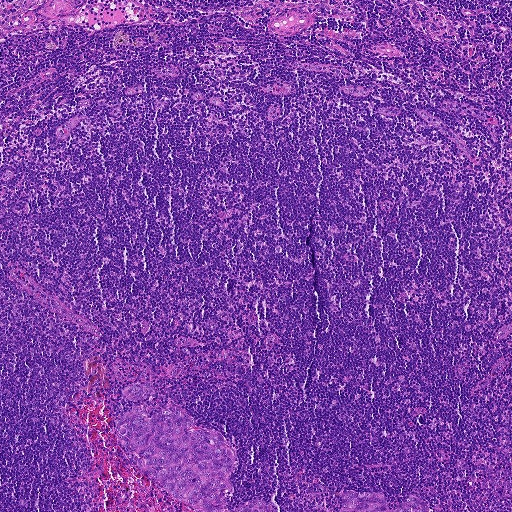
This is a crop of a whole-slide image: an H&E-stained breast-cancer sentinel lymph node section at roughly 5× magnification (the crop spans about 0.93 mm).
Outlines of four tumour regions, largest first (closed clockwise paths, crop pixels): region 1: (172, 404), (194, 418), (190, 429), (221, 433), (233, 456), (228, 478), (234, 489), (225, 496), (229, 511), (201, 511), (177, 500), (137, 466), (114, 432), (116, 424), (134, 408), (142, 409), (146, 417), (150, 417); region 2: (346, 490), (351, 490), (355, 493), (373, 492), (382, 493), (390, 509), (394, 510), (399, 508), (402, 505), (404, 500), (408, 498), (412, 497), (416, 498), (424, 502), (428, 505), (428, 509), (427, 511), (339, 511), (342, 500), (340, 496), (342, 492); region 3: (251, 500), (264, 502), (272, 507), (274, 511), (234, 511), (239, 506), (243, 503); region 4: (133, 384), (138, 386), (141, 389), (144, 392), (144, 396), (136, 400), (127, 398), (124, 396), (122, 391), (124, 388), (128, 385).
About 5% of the image area is annotated as tumour.